This is a crop of a whole-slide image: an H&E-stained breast-cancer sentinel lymph node section at roughly 10× magnification (the crop spans about 0.46 mm).
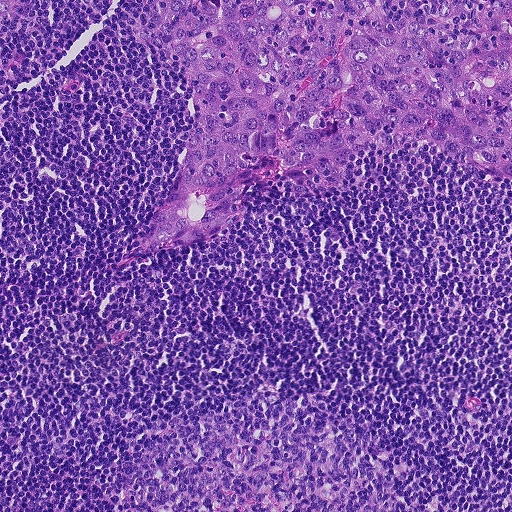
Question: Does this lymph node field contain metastatic tumour?
Answer: Yes.
Boundaries of two metastatic tumour regions, simplified and listed clockwise, largest first: region 1: (150, 0), (511, 0), (511, 179), (407, 142), (361, 158), (352, 188), (256, 180), (239, 228), (195, 251), (123, 264), (116, 260), (163, 199), (194, 104), (172, 60), (131, 33); region 2: (0, 0), (41, 0), (23, 21), (5, 38), (0, 38).
About 25% of the image area is annotated as tumour.